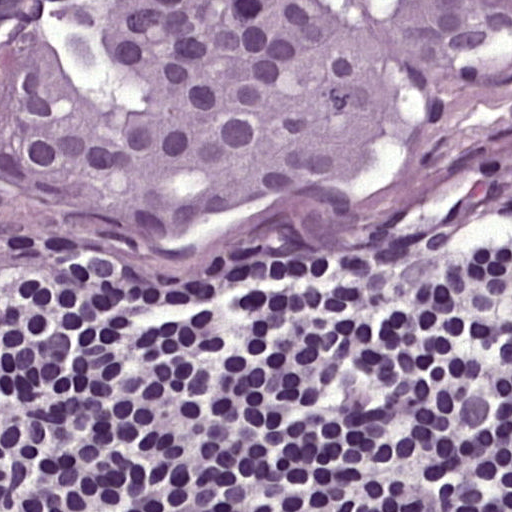
This is a crop of a whole-slide image: an H&E-stained breast-cancer sentinel lymph node section at roughly 40× magnification (the crop spans about 0.12 mm).
Tumour region outline (a closed clockwise path, crop pixels): (64, 0), (511, 0), (511, 83), (396, 148), (371, 200), (252, 209), (146, 256), (0, 211), (0, 44).
Tumour covers about 40% of the frame.